Question: 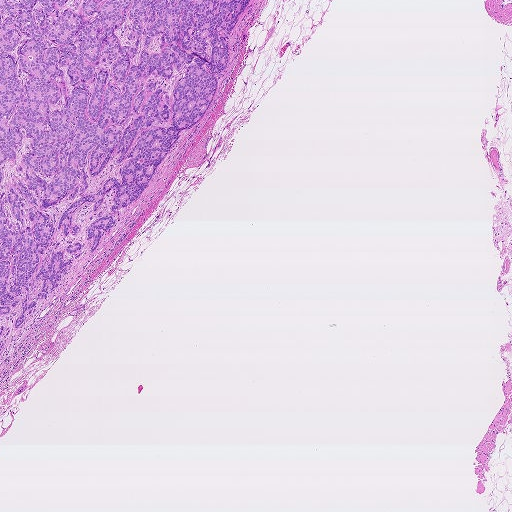
Lymph node section stained with H&E, from a whole-slide image of a breast-cancer sentinel node. Magnification about 2.5×, about 1.9 mm across the frame.
Estimate the proportion of this field that is metastatic tumour.

Choices:
 (A) about 5% or less
 (B) none: no tumour is outlined
 (C) about 25% to 45%
 (D) about 50% or more
 (E) about 10% to 20%

Answer: (E) about 10% to 20%
About 20% of the field is tumour.
Tumour region outline (a closed clockwise path, crop pixels): (0, 0), (253, 0), (230, 35), (207, 112), (178, 133), (141, 196), (117, 210), (113, 217), (121, 218), (94, 252), (91, 240), (0, 350).